This is a crop of a whole-slide image: an H&E-stained breast-cancer sentinel lymph node section at roughly 5× magnification (the crop spans about 1 mm).
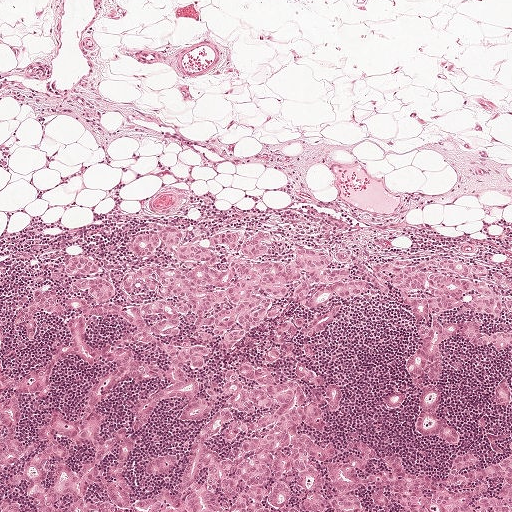
Metastatic tumour is annotated in this field.
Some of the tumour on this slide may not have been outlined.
Boundaries of three metastatic tumour regions, simplified and listed clockwise, largest first: region 1: (171, 227), (183, 230), (185, 245), (214, 252), (213, 272), (248, 259), (286, 268), (303, 247), (324, 252), (332, 262), (322, 272), (304, 272), (300, 281), (286, 283), (287, 292), (276, 302), (281, 314), (259, 321), (231, 342), (204, 327), (192, 331), (191, 314), (182, 318), (181, 335), (167, 338), (92, 313), (96, 303), (138, 304), (159, 296), (146, 289), (142, 279), (128, 293), (121, 282), (138, 265), (173, 261), (173, 253), (159, 243), (146, 254), (132, 248), (138, 235); region 2: (511, 449), (511, 511), (401, 511), (400, 508), (380, 511), (373, 508), (369, 500), (378, 470), (387, 466), (386, 455), (392, 452), (397, 452), (414, 472), (437, 473), (447, 472), (461, 453), (474, 453), (476, 462), (484, 465), (506, 457); region 3: (438, 315), (444, 324), (477, 317), (488, 330), (511, 330), (511, 352), (490, 354), (461, 342), (446, 346), (442, 388), (445, 398), (439, 412), (462, 433), (463, 442), (455, 449), (440, 448), (416, 432), (419, 412), (414, 382), (405, 373), (408, 357), (420, 350), (414, 324), (430, 326).
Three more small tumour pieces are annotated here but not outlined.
The annotated tumour makes up about 10% of the crop.